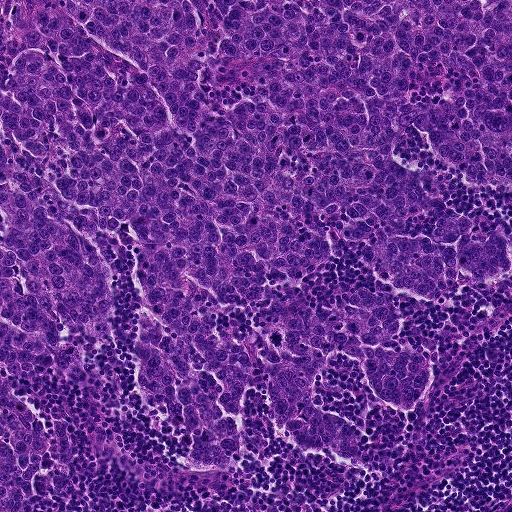
A 0.46-mm field of an H&E-stained sentinel lymph node from a breast-cancer patient (whole-slide image), shown at about 10×.
The outlined metastatic tumour's edge, as a closed clockwise path of 24 points: (0, 0), (511, 0), (511, 192), (408, 127), (392, 154), (511, 272), (429, 302), (337, 240), (299, 291), (404, 305), (416, 402), (335, 351), (312, 392), (356, 462), (296, 443), (267, 373), (236, 456), (191, 462), (140, 387), (128, 228), (97, 232), (108, 336), (12, 380), (0, 511).
About 70% of the image area is annotated as tumour.